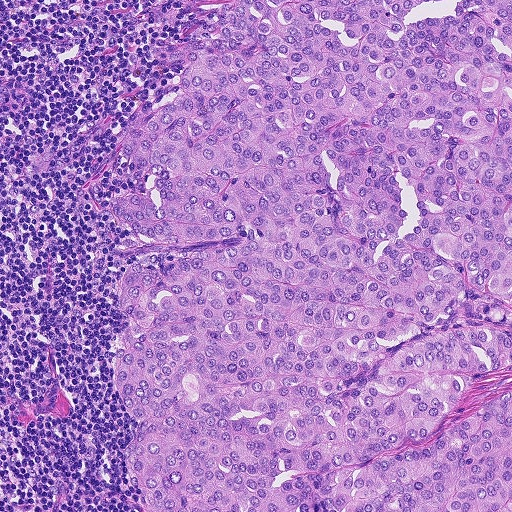
This is a crop of a whole-slide image: an H&E-stained breast-cancer sentinel lymph node section at roughly 10× magnification (the crop spans about 0.46 mm).
Metastatic tumour is annotated in this field.
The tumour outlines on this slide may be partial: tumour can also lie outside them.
Metastatic tumour outline, simplified to 18 points and listed clockwise in crop pixels (x, y): (511, 0), (511, 511), (144, 511), (139, 504), (125, 460), (139, 427), (111, 373), (128, 326), (127, 258), (163, 248), (103, 212), (110, 199), (141, 189), (120, 142), (179, 96), (185, 64), (160, 58), (218, 4).
About 75% of the image area is annotated as tumour.